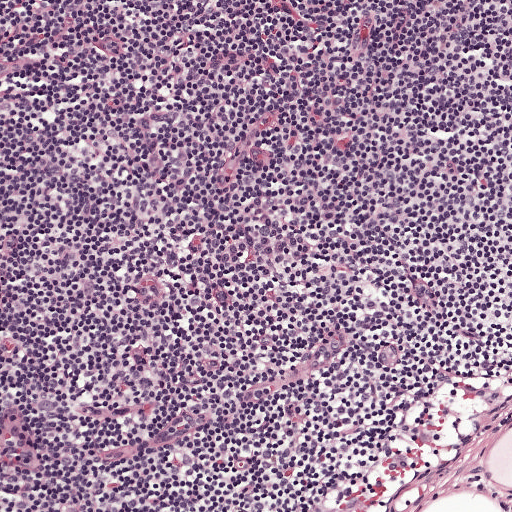
H&E-stained section of a sentinel lymph node (breast cancer), from a whole-slide image, viewed at about 10×: the field is about 0.5 mm across.